Question: 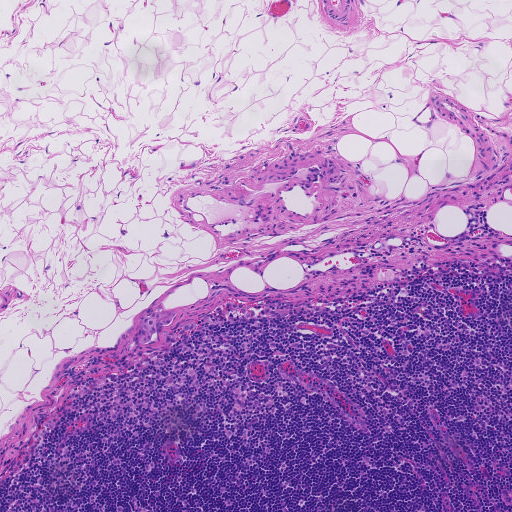
Which magnification is this H&E lymph node field most likely shown at?

Choices:
 (A) about 2.5×
 (B) about 40×
 (C) about 10×
 (D) about 5×
 (E) about 20×

Answer: (D) about 5×
A 0.93-mm field of an H&E-stained sentinel lymph node from a breast-cancer patient (whole-slide image), shown at about 5×.
The outlined metastatic tumour's edge, as a closed clockwise path of 10 points: (165, 310), (178, 312), (171, 324), (159, 329), (150, 341), (138, 345), (133, 345), (131, 337), (137, 324), (138, 318).
Under 5% of the image area is annotated as tumour.
Question: 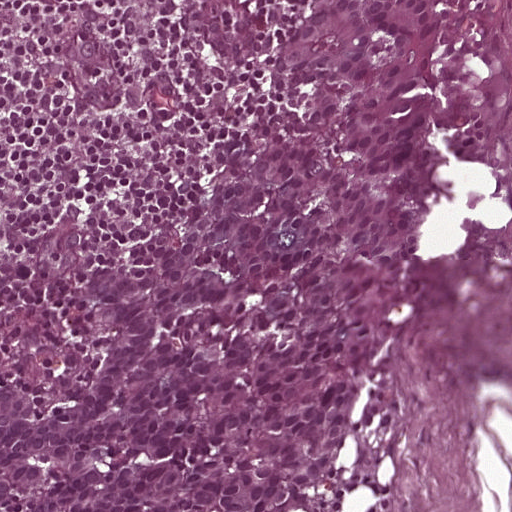
Which magnification is this H&E lymph node field most likely shown at?

Choices:
 (A) about 2.5×
 (B) about 5×
 (C) about 20×
 (D) about 10×
 (E) about 40×

Answer: (C) about 20×
A 0.25-mm field of an H&E-stained sentinel lymph node from a breast-cancer patient (whole-slide image), shown at about 20×.
Metastatic tumour outline, simplified to 15 points and listed clockwise in crop pixels (x, y): (309, 0), (497, 0), (490, 148), (506, 165), (502, 174), (468, 158), (446, 162), (320, 511), (0, 511), (0, 257), (84, 214), (184, 202), (253, 93), (252, 32), (298, 19).
The annotated tumour makes up about 60% of the crop.
Question: 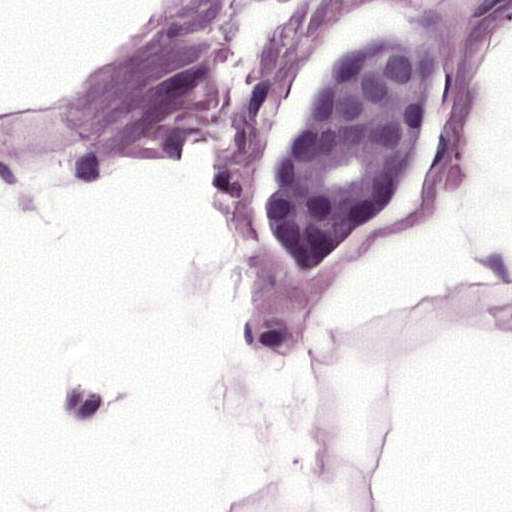
Which magnification is this H&E lymph node field most likely shown at?

Choices:
 (A) about 20×
 (B) about 5×
 (C) about 40×
 (D) about 2.5×
 (E) about 10×

Answer: (C) about 40×
A 0.12-mm field of an H&E-stained sentinel lymph node from a breast-cancer patient (whole-slide image), shown at about 40×.
The outlined metastatic tumour's edge, as a closed clockwise path of 8 points: (376, 28), (433, 47), (443, 104), (412, 187), (306, 269), (272, 265), (259, 189), (290, 88).
About 10% of this field is tumour.
Question: 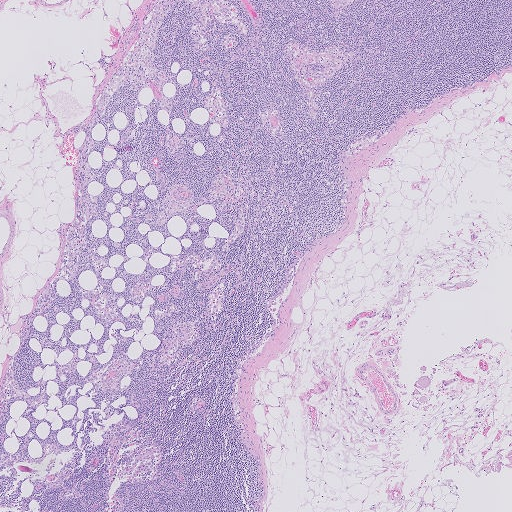
Which magnification is this H&E lymph node field most likely shown at?

Choices:
 (A) about 40×
 (B) about 20×
 (C) about 10×
 (D) about 5×
 (E) about 2.5×

Answer: (E) about 2.5×
A 2.0-mm field of an H&E-stained sentinel lymph node from a breast-cancer patient (whole-slide image), shown at about 2.5×.